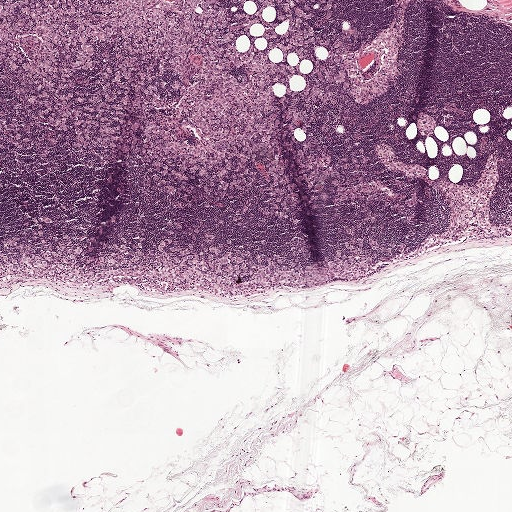
This is a crop of a whole-slide image: an H&E-stained breast-cancer sentinel lymph node section at roughly 2.5× magnification (the crop spans about 2.0 mm).
This field holds annotated metastatic tumour.
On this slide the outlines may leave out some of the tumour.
Tumour region outline (a closed clockwise path, crop pixels): (0, 0), (294, 0), (315, 32), (345, 51), (344, 90), (291, 135), (316, 141), (333, 186), (297, 216), (272, 209), (239, 180), (166, 193), (126, 158), (56, 131), (0, 63).
The outline encloses 15 non-tumour holes totalling about 10% of the region's area.
About 20% of the image area is annotated as tumour.